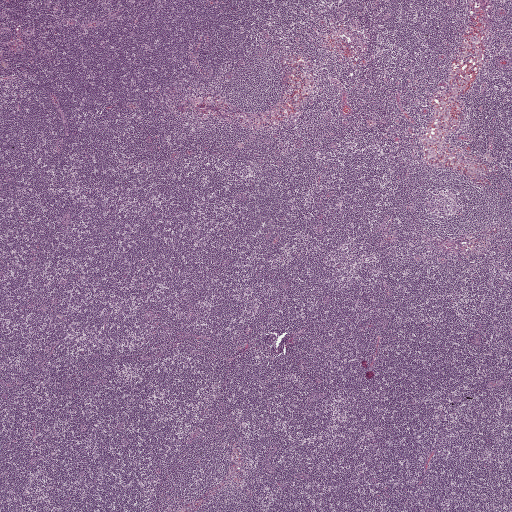
A 2.0-mm field of an H&E-stained sentinel lymph node from a breast-cancer patient (whole-slide image), shown at about 2.5×.